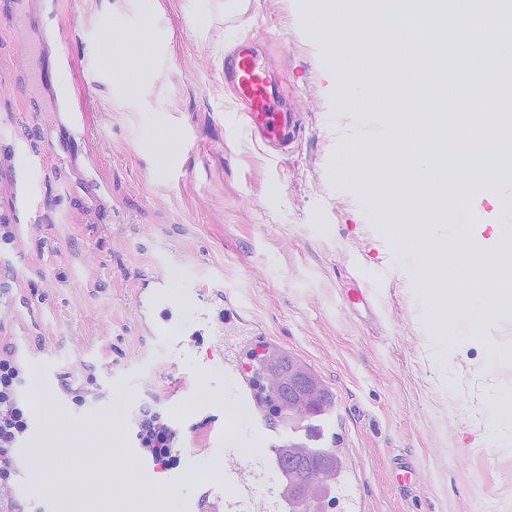
This is a crop of a whole-slide image: an H&E-stained breast-cancer sentinel lymph node section at roughly 20× magnification (the crop spans about 0.26 mm).
Two metastatic tumour regions, each outlined as a closed clockwise path in crop pixels (x, y), largest first: region 1: (268, 340), (281, 346), (309, 366), (318, 376), (337, 404), (322, 422), (324, 438), (310, 442), (300, 422), (286, 420), (256, 372), (252, 360), (253, 345); region 2: (292, 445), (321, 450), (332, 449), (343, 456), (342, 471), (331, 480), (326, 508), (322, 511), (288, 511), (280, 500), (281, 472), (273, 460), (278, 446).
About 5% of this field is tumour.